Question: 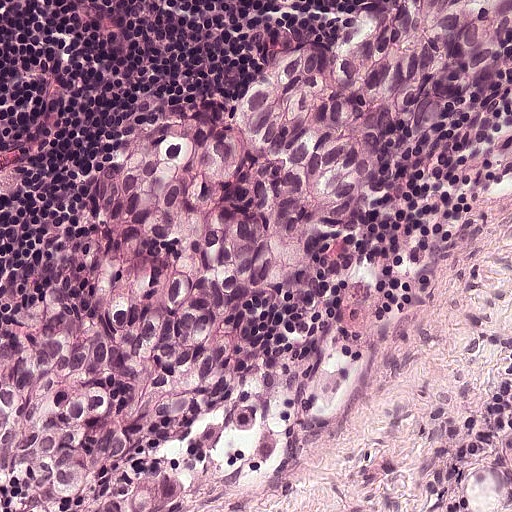
Lymph node section stained with H&E, from a whole-slide image of a breast-cancer sentinel node. Magnification about 20×, about 0.25 mm across the frame.
Roughly what share of this field is metastatic tumour?

Choices:
 (A) about 25% to 45%
 (B) about 50% or more
 (C) none: no tumour is outlined
 (D) about 10% to 20%
 (E) about 5% or less

Answer: (A) about 25% to 45%
About 45% of the field is tumour.
Tumour region outline (a closed clockwise path, crop pixels): (359, 0), (511, 0), (511, 47), (429, 113), (372, 200), (272, 274), (209, 426), (216, 477), (176, 511), (26, 511), (16, 482), (0, 476), (0, 329), (37, 314), (45, 282), (87, 252), (129, 132), (245, 96), (287, 44).